Question: 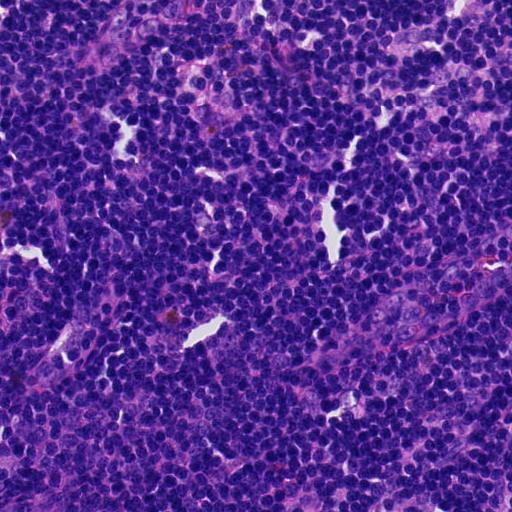
Which magnification is this H&E lymph node field most likely shown at?

Choices:
 (A) about 2.5×
 (B) about 10×
 (C) about 20×
 (D) about 5×
 (E) about 40×

Answer: (C) about 20×
H&E-stained section of a sentinel lymph node (breast cancer), from a whole-slide image, viewed at about 20×: the field is about 0.23 mm across.